H&E-stained section of a sentinel lymph node (breast cancer), from a whole-slide image, viewed at about 40×: the field is about 0.12 mm across.
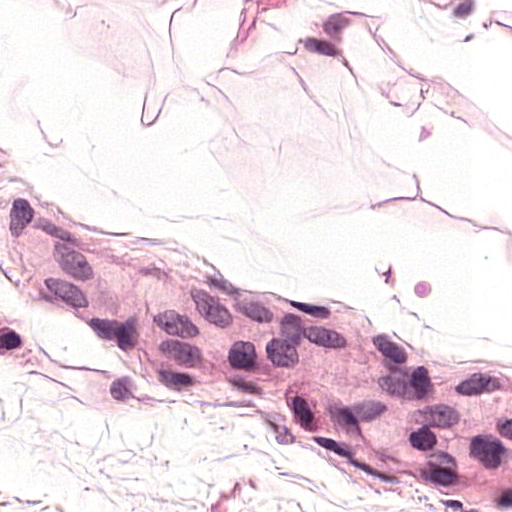
Tumour region outline (a closed clockwise path, crop pixels): (0, 195), (64, 195), (293, 308), (511, 361), (511, 511), (393, 511), (248, 443), (146, 369), (77, 337), (0, 256).
Tumour covers about 30% of the frame.